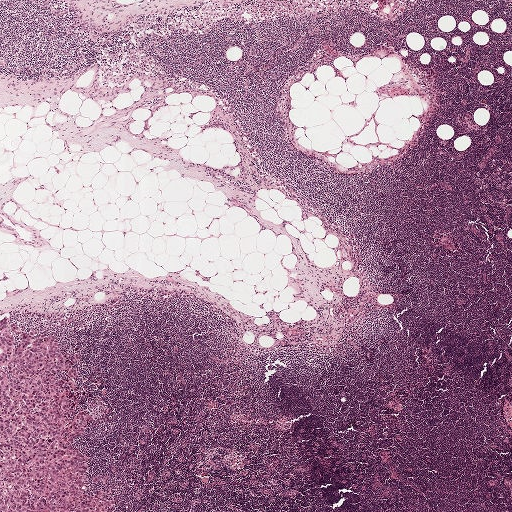
H&E-stained section of a sentinel lymph node (breast cancer), from a whole-slide image, viewed at about 2.5×: the field is about 2.0 mm across.
Metastatic tumour is annotated in this field.
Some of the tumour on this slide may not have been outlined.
Tumour region outline (a closed clockwise path, crop pixels): (0, 317), (25, 331), (37, 329), (44, 338), (54, 336), (63, 352), (80, 346), (80, 369), (73, 378), (86, 392), (73, 412), (87, 411), (88, 422), (72, 443), (88, 466), (85, 492), (101, 489), (115, 500), (116, 511), (0, 511).
About 5% of the image area is annotated as tumour.